A 1.9-mm field of an H&E-stained sentinel lymph node from a breast-cancer patient (whole-slide image), shown at about 2.5×.
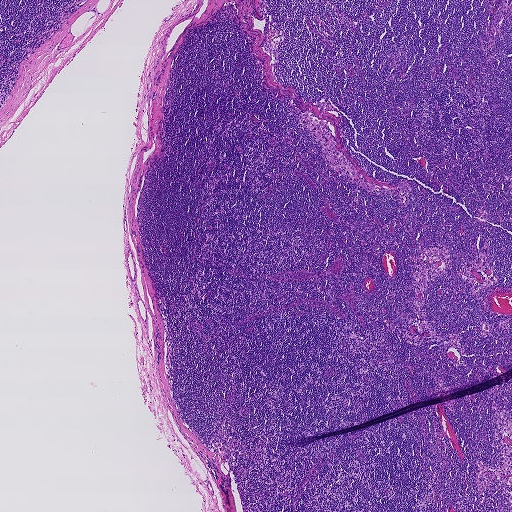
Question: Does this lymph node field contain metastatic tumour?
Answer: No. No metastatic tumour is outlined in this field.